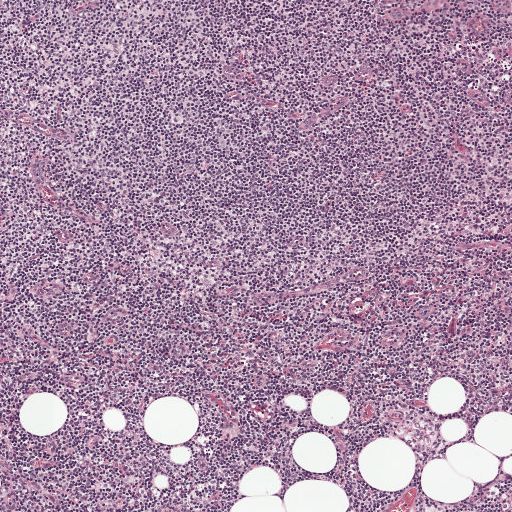
H&E-stained section of a sentinel lymph node (breast cancer), from a whole-slide image, viewed at about 5×: the field is about 1 mm across.